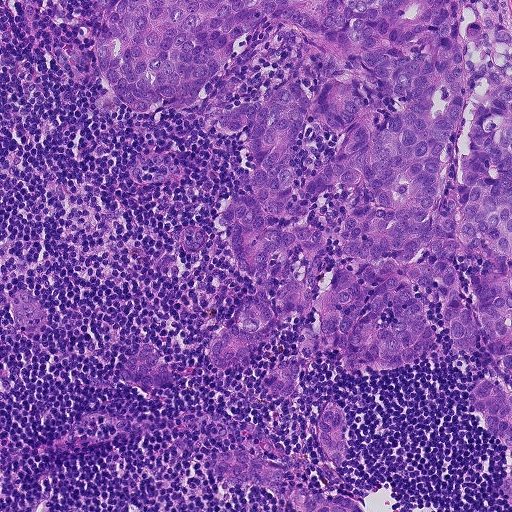
A 0.46-mm field of an H&E-stained sentinel lymph node from a breast-cancer patient (whole-slide image), shown at about 10×.
Boundaries of three metastatic tumour regions, simplified and listed clockwise, largest first: region 1: (99, 0), (503, 0), (511, 503), (499, 486), (508, 448), (467, 408), (487, 358), (450, 342), (442, 304), (421, 300), (438, 344), (423, 357), (368, 374), (325, 354), (272, 404), (255, 395), (261, 376), (322, 328), (314, 310), (242, 372), (206, 358), (152, 396), (114, 378), (147, 344), (174, 371), (231, 320), (249, 286), (213, 219), (250, 183), (250, 126), (216, 137), (205, 121), (293, 80), (308, 44), (282, 17), (263, 22), (208, 100), (136, 118), (92, 55); region 2: (336, 401), (348, 416), (343, 492), (371, 511), (297, 511), (289, 502), (272, 492), (214, 484), (209, 465), (222, 451), (260, 438), (291, 460), (312, 492), (331, 487), (318, 474), (318, 464), (324, 460), (314, 424), (324, 407); region 3: (22, 0), (38, 0), (34, 14), (27, 19), (22, 4).
Tumour covers about 45% of the frame.